Lymph node section stained with H&E, from a whole-slide image of a breast-cancer sentinel node. Magnification about 40×, about 0.12 mm across the frame.
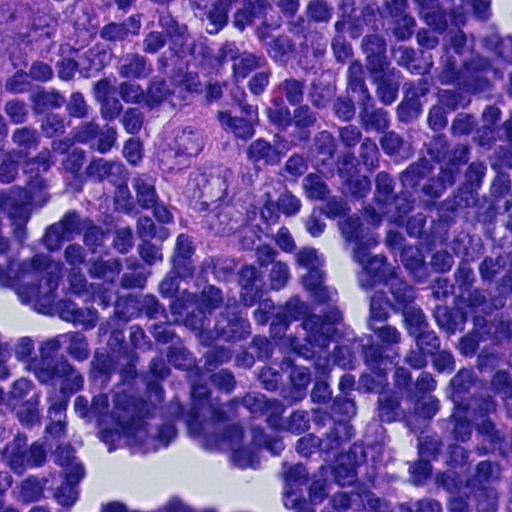
This field holds annotated metastatic tumour.
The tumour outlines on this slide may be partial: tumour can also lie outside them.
Boundaries of two metastatic tumour regions, simplified and listed clockwise, largest first: region 1: (201, 100), (249, 141), (256, 196), (235, 248), (187, 219), (153, 174), (160, 114); region 2: (0, 0), (85, 0), (94, 41), (69, 82), (23, 93), (0, 86).
About 5% of the image area is annotated as tumour.